H&E-stained section of a sentinel lymph node (breast cancer), from a whole-slide image, viewed at about 5×: the field is about 0.93 mm across.
Image:
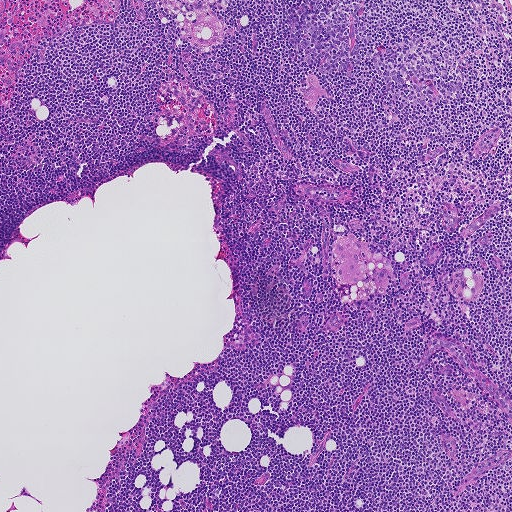
Question:
Does this lymph node field contain metastatic tumour?
Answer:
No: no metastatic tumour is outlined anywhere in this field.